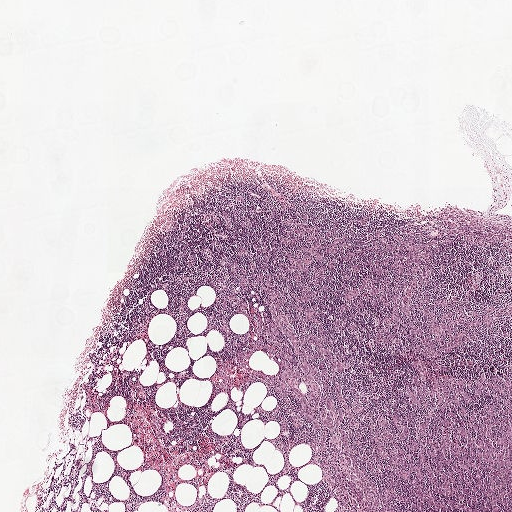
This is a crop of a whole-slide image: an H&E-stained breast-cancer sentinel lymph node section at roughly 2.5× magnification (the crop spans about 2.0 mm).
Metastatic tumour is annotated in this field.
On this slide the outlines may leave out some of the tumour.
The outlined metastatic tumour's edge, as a closed clockwise path of 20 points: (196, 187), (324, 221), (511, 225), (511, 511), (338, 511), (318, 465), (276, 481), (276, 476), (286, 464), (272, 440), (280, 430), (256, 410), (274, 410), (277, 398), (258, 382), (214, 391), (224, 342), (205, 285), (185, 277), (154, 210).
About 30% of the image area is annotated as tumour.